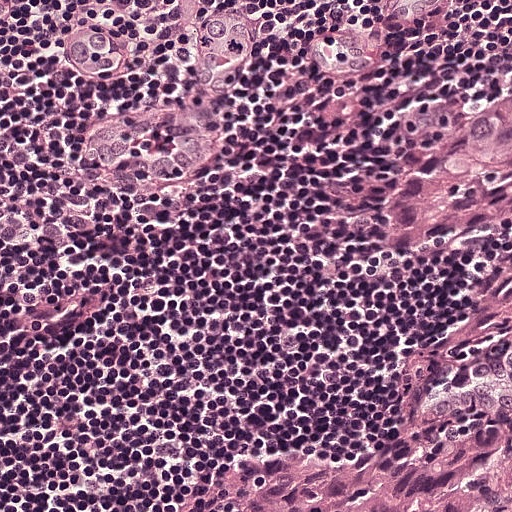
A 0.25-mm field of an H&E-stained sentinel lymph node from a breast-cancer patient (whole-slide image), shown at about 20×.
Metastatic tumour outline, simplified to 12 points and listed clockwise in crop pixels (x, y): (511, 72), (511, 511), (180, 511), (181, 492), (217, 463), (375, 434), (386, 363), (440, 305), (440, 274), (368, 236), (370, 210), (446, 118).
About 20% of the image area is annotated as tumour.